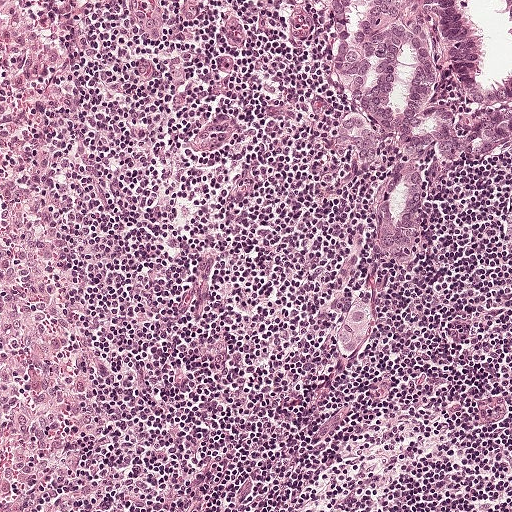
Lymph node section stained with H&E, from a whole-slide image of a breast-cancer sentinel node. Magnification about 10×, about 0.5 mm across the frame.
Outlines of three tumour regions, largest first (closed clockwise paths, crop pixels): region 1: (511, 0), (511, 154), (483, 168), (430, 162), (434, 205), (411, 256), (385, 254), (378, 175), (362, 173), (332, 135), (345, 94), (324, 58), (323, 20), (278, 1); region 2: (358, 298), (374, 302), (377, 311), (377, 318), (368, 344), (358, 355), (349, 360), (338, 357), (333, 350), (332, 342), (346, 306); region 3: (511, 191), (511, 241), (508, 240), (502, 237), (502, 224), (504, 214), (506, 212), (506, 206), (507, 206), (510, 196).
The annotated tumour makes up about 15% of the crop.